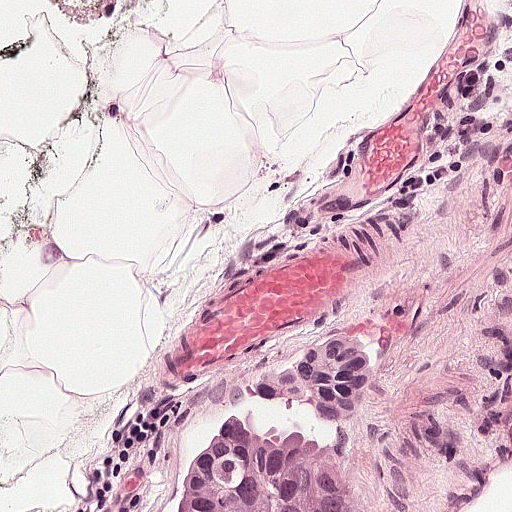
This is a crop of a whole-slide image: an H&E-stained breast-cancer sentinel lymph node section at roughly 20× magnification (the crop spans about 0.25 mm).
One metastatic tumour region; its boundary, reduced to 10 corners and listed clockwise: (362, 324), (379, 330), (378, 389), (367, 418), (374, 494), (367, 511), (170, 511), (212, 406), (224, 389), (315, 337).
About 10% of the image area is annotated as tumour.